A 2.0-mm field of an H&E-stained sentinel lymph node from a breast-cancer patient (whole-slide image), shown at about 2.5×.
Image:
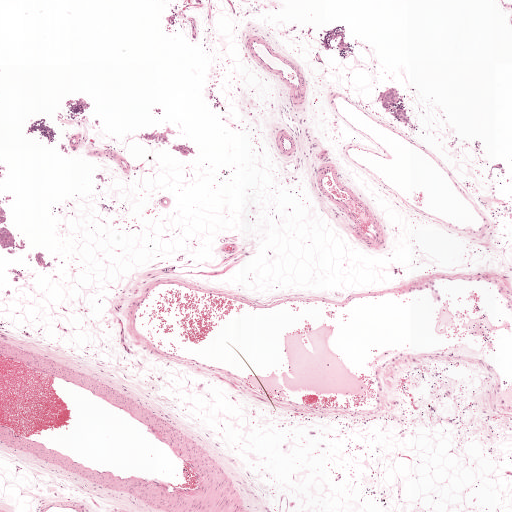
Question:
Outline the metastatic carcinoma in this image, as closed paths of (x, y) pixel coordinates.
Answer:
Boundaries of six metastatic tumour regions, simplified and listed clockwise, largest first: region 1: (385, 86), (400, 90), (408, 114), (416, 129), (408, 128), (391, 116), (376, 103), (379, 92); region 2: (176, 120), (187, 134), (185, 137), (171, 135), (169, 137), (177, 141), (178, 144), (187, 142), (195, 153), (184, 156), (139, 136), (143, 132), (154, 129), (159, 129), (161, 132), (163, 129), (166, 129), (167, 122), (175, 131), (179, 128), (173, 122); region 3: (0, 198), (7, 214), (9, 228), (24, 238), (26, 244), (26, 250), (15, 254), (9, 254), (1, 249); region 4: (38, 252), (45, 254), (46, 262), (57, 258), (63, 262), (63, 265), (57, 264), (56, 271), (51, 271), (49, 268), (45, 271), (41, 270), (28, 260), (27, 256), (30, 253); region 5: (339, 29), (343, 31), (344, 40), (349, 46), (349, 50), (346, 51), (338, 49), (337, 45), (340, 37), (337, 43), (334, 41), (331, 47), (328, 44), (327, 40), (331, 32); region 6: (8, 268), (24, 269), (23, 276), (19, 282), (13, 282), (9, 279), (13, 276), (9, 274).
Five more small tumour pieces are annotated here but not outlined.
Under 5% of this field is tumour.